Question: 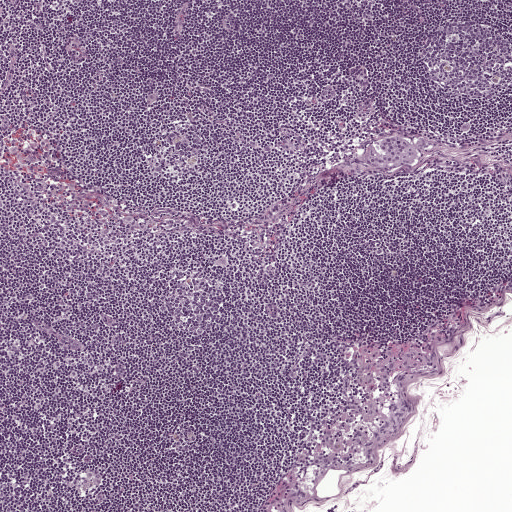
Lymph node section stained with H&E, from a whole-slide image of a breast-cancer sentinel node. Magnification about 5×, about 1 mm across the frame.
Roughly what share of this field is metastatic tumour?

Choices:
 (A) about 25% to 45%
 (B) about 5% or less
 (C) none: no tumour is outlined
 (D) about 10% to 20%
 (E) about 50% or more

Answer: (B) about 5% or less
Under 5% of the field is tumour.
Tumour region outline (a closed clockwise path, crop pixels): (390, 137), (408, 139), (423, 137), (437, 142), (438, 146), (417, 160), (414, 166), (399, 168), (386, 173), (353, 162), (353, 159), (372, 143).